Question: 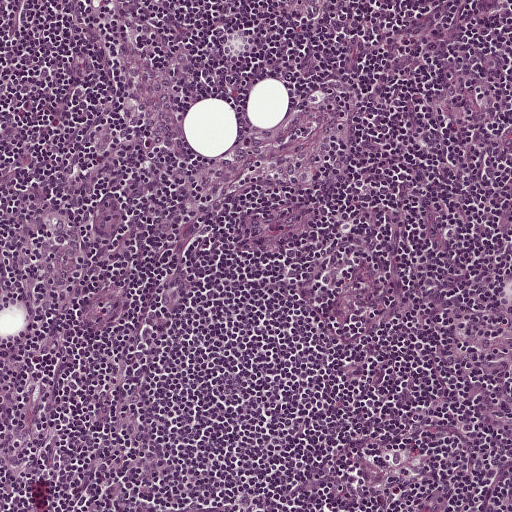
About what magnification does this crop show?

Choices:
 (A) about 2.5×
 (B) about 5×
 (C) about 20×
 (D) about 40×
 (E) about 10×

Answer: (E) about 10×
A 0.5-mm field of an H&E-stained sentinel lymph node from a breast-cancer patient (whole-slide image), shown at about 10×.